Question: 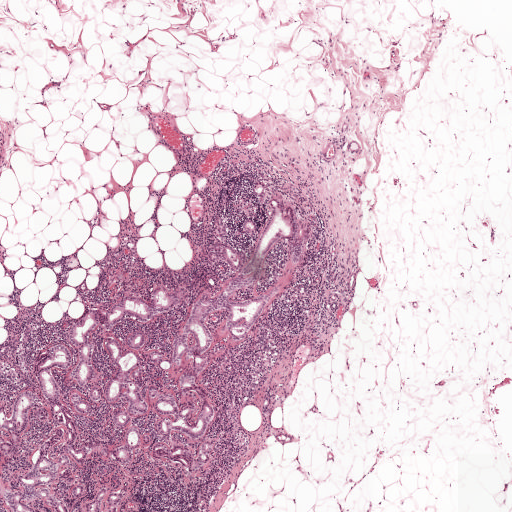
At roughly what magnification is this field shown?

Choices:
 (A) about 2.5×
 (B) about 10×
 (C) about 40×
 (D) about 5×
 (E) about 20×

Answer: (A) about 2.5×
This is a crop of a whole-slide image: an H&E-stained breast-cancer sentinel lymph node section at roughly 2.5× magnification (the crop spans about 2.0 mm).
Metastatic tumour outline, simplified to 24 points and listed clockwise in crop pixels (x, y): (255, 177), (307, 207), (315, 236), (304, 280), (206, 374), (216, 460), (193, 483), (138, 481), (121, 511), (10, 511), (0, 406), (10, 419), (34, 389), (38, 354), (88, 307), (152, 287), (179, 297), (145, 340), (174, 335), (194, 291), (224, 278), (206, 222), (219, 215), (247, 242).
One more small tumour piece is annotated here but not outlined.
Tumour covers about 20% of the frame.